Question: 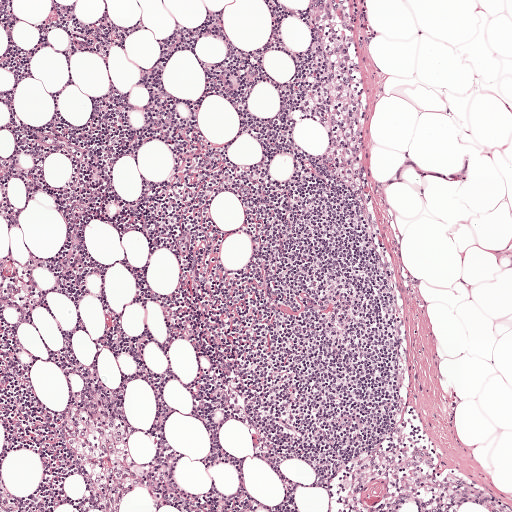
About what magnification does this crop show?

Choices:
 (A) about 20×
 (B) about 2.5×
 (C) about 5×
 (D) about 40×
 (E) about 10×

Answer: (C) about 5×
This is a crop of a whole-slide image: an H&E-stained breast-cancer sentinel lymph node section at roughly 5× magnification (the crop spans about 1 mm).